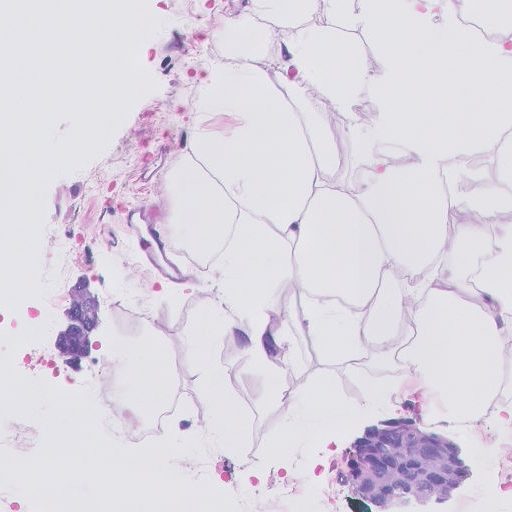
A 0.26-mm field of an H&E-stained sentinel lymph node from a breast-cancer patient (whole-slide image), shown at about 20×.
Two metastatic tumour regions, each outlined as a closed clockwise path in crop pixels (x, y), largest first: region 1: (416, 396), (468, 434), (500, 496), (410, 511), (355, 511), (316, 476), (364, 403); region 2: (71, 238), (124, 256), (100, 385), (34, 372).
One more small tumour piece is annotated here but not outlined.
About 10% of the image area is annotated as tumour.